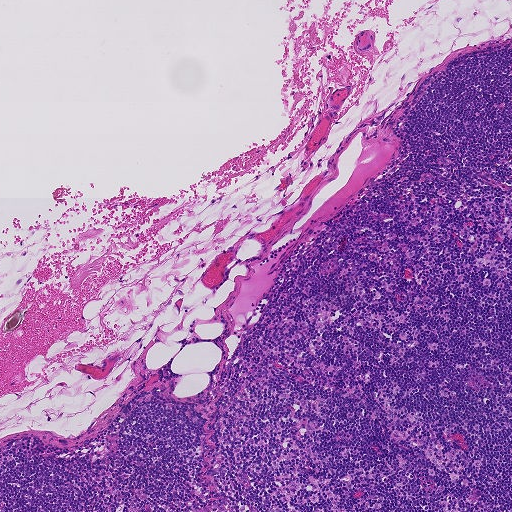
H&E-stained section of a sentinel lymph node (breast cancer), from a whole-slide image, viewed at about 5×: the field is about 0.93 mm across.
Question: Is there metastatic carcinoma in this field?
Answer: No. No metastatic tumour is outlined in this field.